Image:
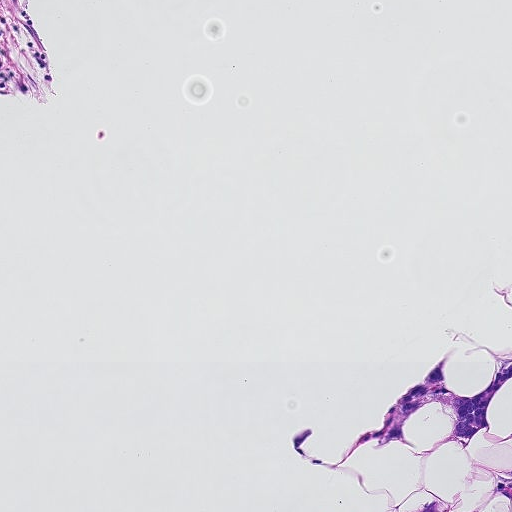
Lymph node section stained with H&E, from a whole-slide image of a breast-cancer sentinel node. Magnification about 10×, about 0.46 mm across the frame.
Question:
Which parts of this field are metastatic tumour?
Answer:
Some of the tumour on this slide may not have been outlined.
Outlines of two tumour regions, largest first (closed clockwise paths, crop pixels): region 1: (511, 348), (511, 379), (499, 388), (490, 403), (492, 437), (511, 433), (511, 442), (494, 445), (482, 434), (463, 446), (435, 448), (449, 431), (455, 415), (442, 404), (424, 407), (411, 416), (404, 432), (414, 449), (376, 442), (360, 449), (337, 470), (319, 470), (292, 450), (292, 433), (309, 436), (305, 452), (320, 462), (337, 459), (346, 444), (377, 427), (406, 384), (446, 351), (445, 377), (456, 390), (472, 394), (486, 385), (494, 370), (490, 354); region 2: (486, 467), (498, 472), (511, 470), (511, 511), (470, 511), (484, 499), (492, 483).
About 5% of the image area is annotated as tumour.